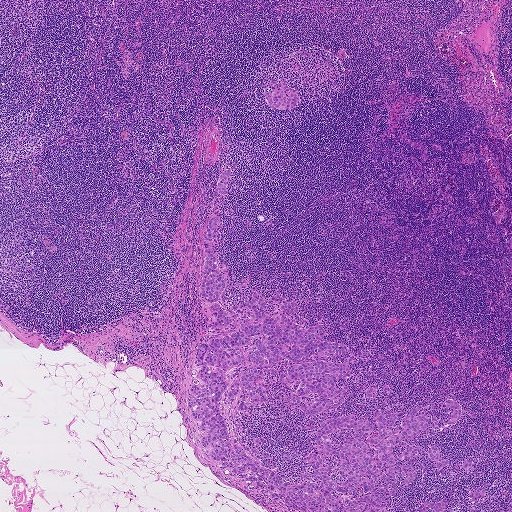
H&E-stained section of a sentinel lymph node (breast cancer), from a whole-slide image, viewed at about 2.5×: the field is about 1.9 mm across.
Five metastatic tumour regions, each outlined as a closed clockwise path in crop pixels (x, y), largest first: region 1: (274, 83), (286, 83), (299, 95), (299, 101), (296, 106), (291, 109), (279, 110), (267, 104), (265, 92), (272, 92), (270, 88); region 2: (448, 498), (448, 504), (445, 509), (446, 511), (419, 511), (418, 509), (420, 504), (425, 502), (431, 501), (437, 502); region 3: (225, 168), (230, 170), (230, 177), (227, 182), (227, 195), (220, 195), (216, 184), (220, 172); region 4: (452, 400), (457, 401), (460, 406), (460, 412), (459, 418), (456, 422), (450, 424), (445, 424), (450, 418), (451, 413), (454, 412), (453, 409), (450, 408), (445, 405), (445, 401); region 5: (478, 488), (480, 490), (484, 488), (485, 488), (485, 494), (481, 497), (475, 500), (469, 500), (475, 490).
One more annotated tumour region covers about 10% of the frame and lies mostly in its bottom half.
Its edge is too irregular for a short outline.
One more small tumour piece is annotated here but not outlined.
About 10% of the image area is annotated as tumour.